Question: 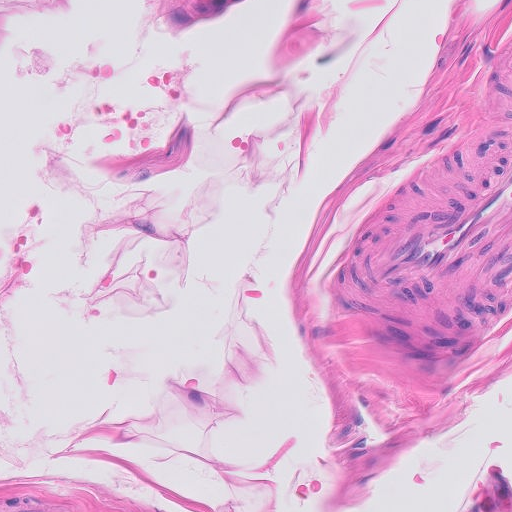
At roughly what magnification is this field shown?

Choices:
 (A) about 40×
 (B) about 10×
 (C) about 20×
 (D) about 5×
 (E) about 2.5×

Answer: (C) about 20×
A 0.26-mm field of an H&E-stained sentinel lymph node from a breast-cancer patient (whole-slide image), shown at about 20×.